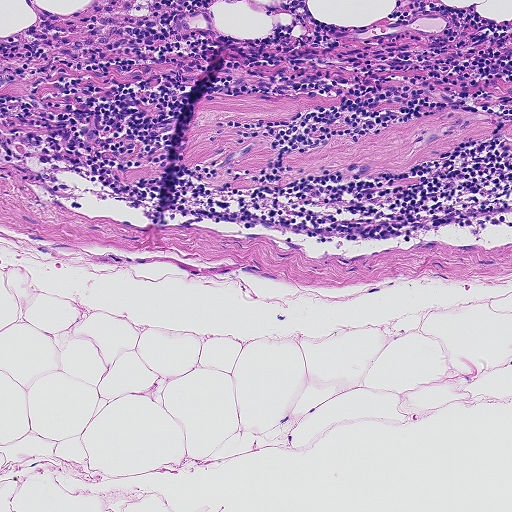
This is a crop of a whole-slide image: an H&E-stained breast-cancer sentinel lymph node section at roughly 10× magnification (the crop spans about 0.46 mm).
Question: Does this lymph node field contain metastatic tumour?
Answer: No: no metastatic tumour is outlined anywhere in this field.